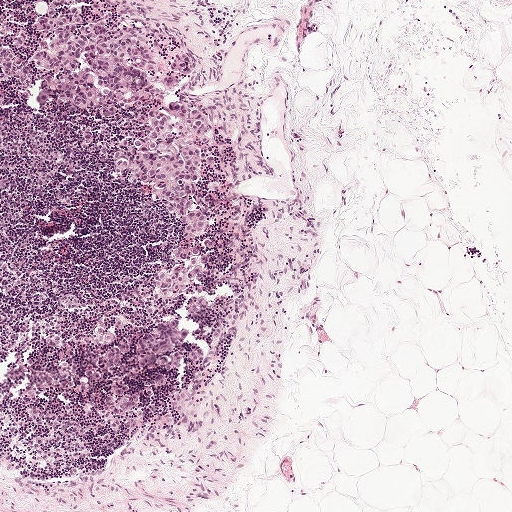
This is a crop of a whole-slide image: an H&E-stained breast-cancer sentinel lymph node section at roughly 5× magnification (the crop spans about 1 mm).
Outlines of the eight largest metastatic tumour regions, each a closed clockwise path in crop pixels (x, y), largest first: region 1: (51, 0), (84, 0), (87, 21), (99, 21), (109, 13), (107, 23), (113, 29), (136, 24), (156, 65), (178, 52), (189, 52), (195, 70), (185, 75), (157, 70), (149, 82), (176, 78), (180, 87), (156, 85), (169, 95), (162, 100), (152, 97), (140, 109), (121, 108), (117, 117), (110, 118), (89, 107), (68, 113), (66, 108), (73, 98), (43, 86), (41, 77), (54, 75), (34, 65), (33, 57), (48, 52), (51, 32), (38, 21), (47, 18); region 2: (183, 101), (197, 109), (211, 132), (215, 157), (212, 162), (206, 158), (206, 147), (194, 136), (192, 139), (201, 152), (202, 178), (191, 196), (207, 221), (204, 234), (194, 240), (182, 236), (181, 218), (166, 213), (150, 197), (154, 184), (133, 184), (128, 172), (114, 163), (113, 155), (120, 142), (130, 141), (130, 150), (135, 143), (130, 134), (139, 131), (147, 136), (152, 124), (148, 115), (154, 109), (161, 111), (178, 132), (175, 116), (165, 106); region 3: (206, 239), (214, 243), (213, 249), (202, 249), (209, 260), (203, 266), (201, 273), (182, 289), (179, 296), (166, 298), (154, 287), (152, 277), (157, 272), (173, 271), (180, 262), (173, 254), (176, 248), (178, 246), (190, 249); region 4: (1, 47), (9, 48), (30, 68), (29, 77), (23, 84), (19, 84), (12, 78), (3, 77), (0, 71); region 5: (125, 385), (131, 387), (129, 394), (139, 394), (140, 401), (136, 407), (120, 415), (112, 412), (105, 404), (106, 398), (117, 388); region 6: (122, 342), (130, 347), (130, 350), (122, 357), (117, 366), (113, 368), (100, 368), (96, 366), (96, 360), (107, 350), (118, 346); region 7: (103, 327), (112, 333), (114, 340), (110, 345), (100, 345), (94, 343), (92, 338), (96, 332), (95, 328); region 8: (180, 351), (184, 354), (182, 367), (177, 366), (170, 372), (168, 372), (165, 367), (159, 362), (160, 358), (163, 356), (165, 356), (168, 360), (171, 362), (175, 354).
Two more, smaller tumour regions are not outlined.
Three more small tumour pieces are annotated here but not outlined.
About 10% of the image area is annotated as tumour.